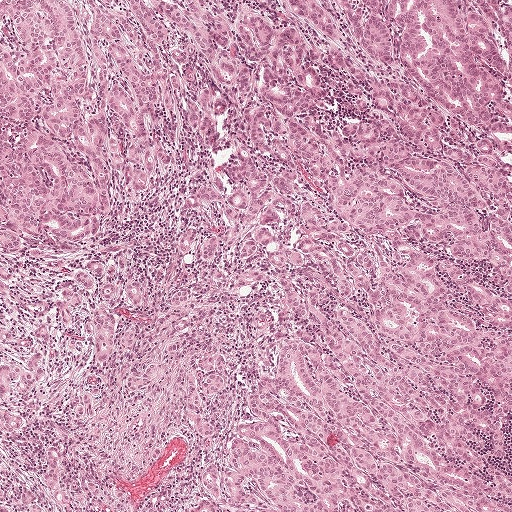
A 1-mm field of an H&E-stained sentinel lymph node from a breast-cancer patient (whole-slide image), shown at about 5×.
This field holds annotated metastatic tumour.
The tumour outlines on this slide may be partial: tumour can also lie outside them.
Outlines of two tumour regions, largest first (closed clockwise paths, crop pixels): region 1: (0, 0), (64, 0), (83, 39), (81, 0), (102, 4), (120, 25), (126, 60), (155, 87), (159, 172), (144, 194), (113, 180), (109, 229), (91, 248), (66, 258), (45, 251), (0, 253); region 2: (302, 302), (335, 316), (388, 389), (462, 434), (511, 477), (511, 511), (301, 511), (304, 499), (249, 446), (244, 412), (253, 388), (288, 346), (314, 344), (297, 318).
About 25% of the image area is annotated as tumour.